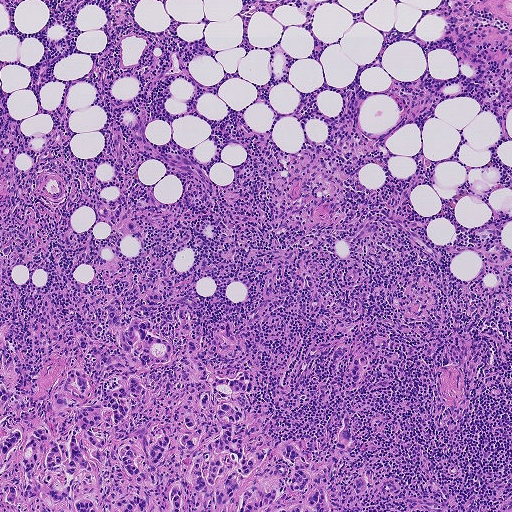
H&E-stained section of a sentinel lymph node (breast cancer), from a whole-slide image, viewed at about 5×: the field is about 0.93 mm across.
Two metastatic tumour regions, each outlined as a closed clockwise path in crop pixels (x, y), largest first: region 1: (120, 297), (127, 318), (151, 319), (156, 335), (173, 338), (176, 347), (198, 340), (207, 365), (249, 370), (251, 422), (294, 444), (310, 464), (326, 458), (350, 409), (351, 444), (334, 474), (369, 482), (359, 494), (334, 492), (332, 510), (52, 511), (38, 498), (4, 503), (1, 354), (6, 346), (12, 352), (13, 386), (43, 419), (54, 385), (74, 368), (89, 372), (99, 391), (118, 377), (73, 341), (93, 322), (97, 339), (122, 353), (105, 312); region 2: (360, 354), (368, 356), (368, 364), (362, 368), (361, 376), (357, 382), (349, 382), (345, 375), (353, 358).
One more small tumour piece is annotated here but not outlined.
About 20% of this field is tumour.